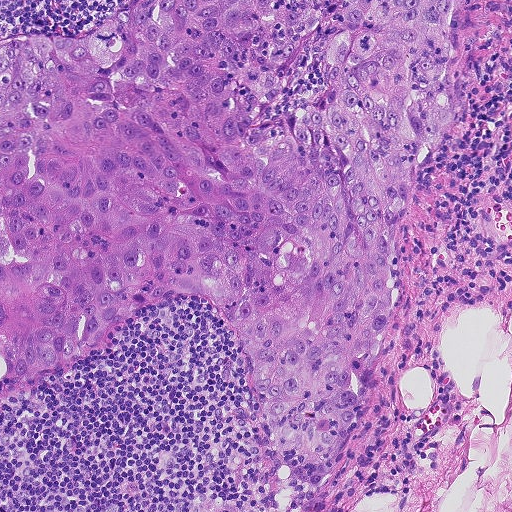
This is a crop of a whole-slide image: an H&E-stained breast-cancer sentinel lymph node section at roughly 10× magnification (the crop spans about 0.46 mm).
Metastatic tumour outline, simplified to 14 points and listed clockwise in crop pixels (x, y): (124, 0), (454, 0), (452, 66), (467, 113), (400, 223), (377, 379), (328, 479), (296, 478), (274, 450), (228, 316), (183, 297), (0, 399), (0, 37), (87, 35).
About 60% of the image area is annotated as tumour.